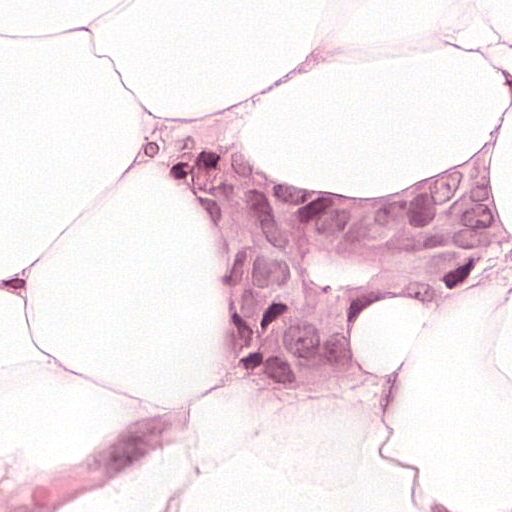
H&E-stained section of a sentinel lymph node (breast cancer), from a whole-slide image, viewed at about 40×: the field is about 0.12 mm across.
Question: Where is the metastatic tumour in this field?
Answer: Outlines of two tumour regions, largest first (closed clockwise paths, crop pixels): region 1: (159, 119), (192, 119), (270, 159), (389, 167), (440, 137), (489, 130), (503, 156), (511, 226), (466, 274), (389, 285), (385, 304), (422, 322), (355, 389), (237, 389), (226, 381), (218, 274), (174, 196), (140, 181), (144, 130); region 2: (511, 474), (511, 511), (442, 511), (489, 481), (496, 481).
About 25% of the image area is annotated as tumour.